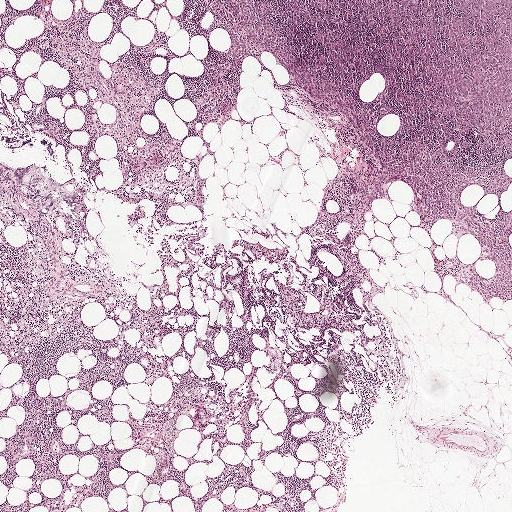
This is a crop of a whole-slide image: an H&E-stained breast-cancer sentinel lymph node section at roughly 2.5× magnification (the crop spans about 2.0 mm).
Question: Trace the edge of each tumour region in this crop, as (x, y) pixel points.
Answer: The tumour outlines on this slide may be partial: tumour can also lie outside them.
Tumour region outline (a closed clockwise path, crop pixels): (203, 0), (511, 0), (511, 183), (500, 204), (511, 209), (511, 301), (458, 282), (479, 244), (408, 211), (406, 184), (336, 202), (344, 167), (366, 164), (342, 141), (342, 118), (315, 109), (271, 53), (245, 53), (224, 115), (232, 40).
About 20% of the image area is annotated as tumour.